Question: 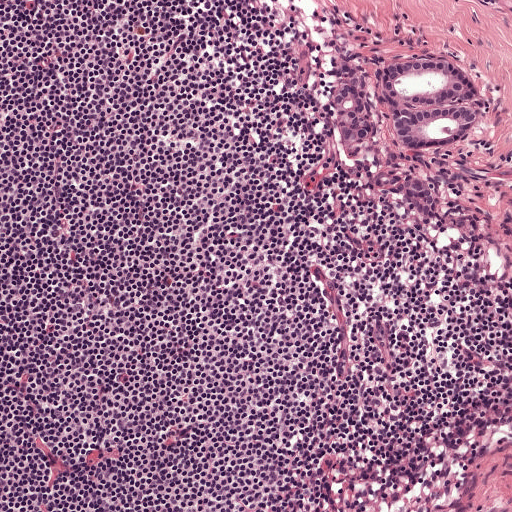
H&E-stained section of a sentinel lymph node (breast cancer), from a whole-slide image, viewed at about 10×: the field is about 0.5 mm across.
Roughly what share of this field is metastatic tumour?

Choices:
 (A) about 25% to 45%
 (B) about 10% to 20%
 (C) about 5% or less
 (D) none: no tumour is outlined
 (E) about 50% or more

Answer: (C) about 5% or less
About 5% of the field is tumour.
Three metastatic tumour regions, each outlined as a closed clockwise path in crop pixels (x, y), largest first: region 1: (438, 54), (468, 68), (482, 82), (491, 102), (486, 122), (473, 139), (453, 148), (409, 152), (400, 150), (387, 132), (375, 70), (394, 60); region 2: (344, 61), (362, 70), (377, 114), (376, 129), (351, 146), (340, 136), (334, 106), (334, 91); region 3: (381, 171), (403, 178), (400, 182), (409, 181), (421, 183), (430, 191), (436, 209), (433, 219), (420, 216), (401, 199), (396, 186), (399, 183), (384, 188), (375, 185), (373, 176).
Question: 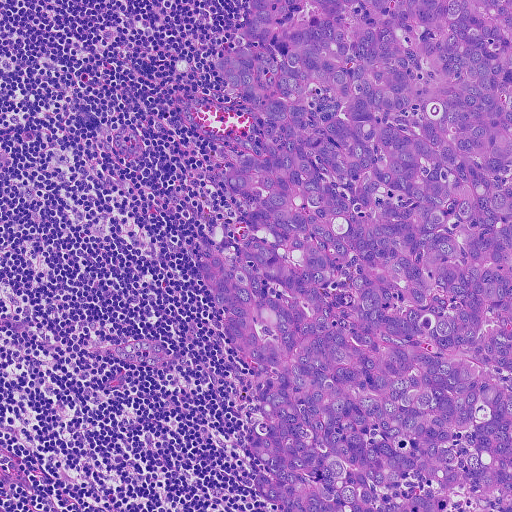
A 0.46-mm field of an H&E-stained sentinel lymph node from a breast-cancer patient (whole-slide image), shown at about 10×.
Roughly what share of this field is metastatic tumour?

Choices:
 (A) about 5% or less
 (B) about 25% to 45%
 (C) none: no tumour is outlined
 (D) about 50% or more
 (E) about 10% to 20%

Answer: (D) about 50% or more
About 55% of the field is tumour.
One metastatic tumour region; its boundary, reduced to 24 corners and listed clockwise: (252, 0), (511, 0), (511, 511), (282, 511), (253, 484), (267, 471), (245, 430), (260, 418), (255, 374), (232, 348), (225, 305), (199, 264), (212, 249), (234, 258), (249, 228), (252, 206), (222, 173), (232, 152), (244, 154), (254, 114), (227, 94), (215, 61), (245, 40), (237, 31).
Question: 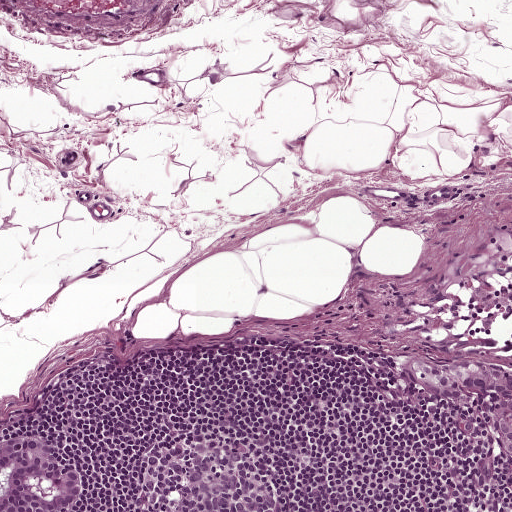
Lymph node section stained with H&E, from a whole-slide image of a breast-cancer sentinel node. Magnification about 10×, about 0.5 mm across the frame.
Roughly what share of this field is metastatic tumour?

Choices:
 (A) about 10% to 20%
 (B) about 25% to 45%
 (C) none: no tumour is outlined
 (D) about 5% or less
 (E) about 50% or more

Answer: (D) about 5% or less
About 5% of the field is tumour.
Boundaries of two metastatic tumour regions, simplified and listed clockwise, largest first: region 1: (410, 357), (430, 357), (446, 366), (477, 358), (511, 369), (511, 459), (500, 454), (478, 422), (464, 409), (430, 393), (399, 372); region 2: (18, 433), (29, 433), (59, 450), (67, 458), (73, 455), (83, 472), (82, 492), (73, 510), (0, 511), (0, 439).
Question: 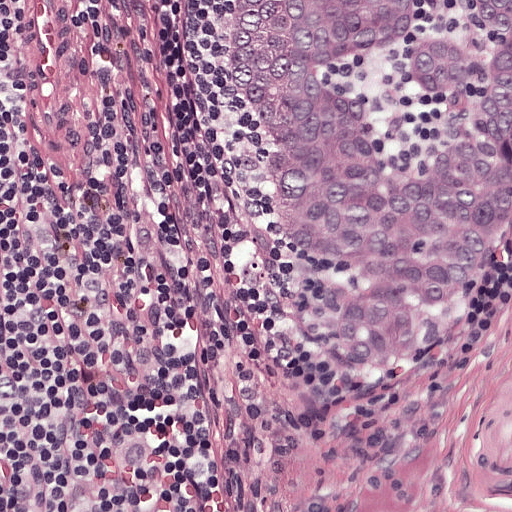
A 0.25-mm field of an H&E-stained sentinel lymph node from a breast-cancer patient (whole-slide image), shown at about 20×.
Roughly what share of this field is metastatic tumour?

Choices:
 (A) about 10% to 20%
 (B) about 50% or more
 (C) about 5% or less
 (D) none: no tumour is outlined
 (E) about 25% to 45%

Answer: (E) about 25% to 45%
About 40% of the field is tumour.
The outlined metastatic tumour's edge, as a closed clockwise path of 8 points: (144, 0), (511, 0), (511, 279), (358, 404), (304, 392), (269, 348), (259, 242), (223, 133).